A 0.25-mm field of an H&E-stained sentinel lymph node from a breast-cancer patient (whole-slide image), shown at about 20×.
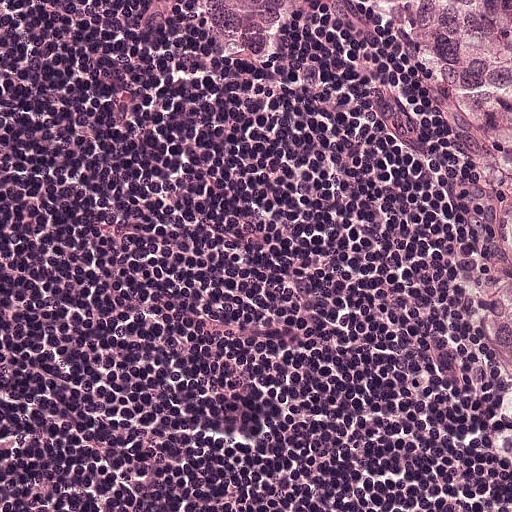
Question: Does this lymph node field contain metastatic tumour?
Answer: Yes.
Tumour region outline (a closed clockwise path, crop pixels): (219, 0), (511, 0), (511, 511), (412, 511), (375, 266), (342, 196), (254, 156), (206, 112), (192, 74), (192, 20).
About 35% of the image area is annotated as tumour.